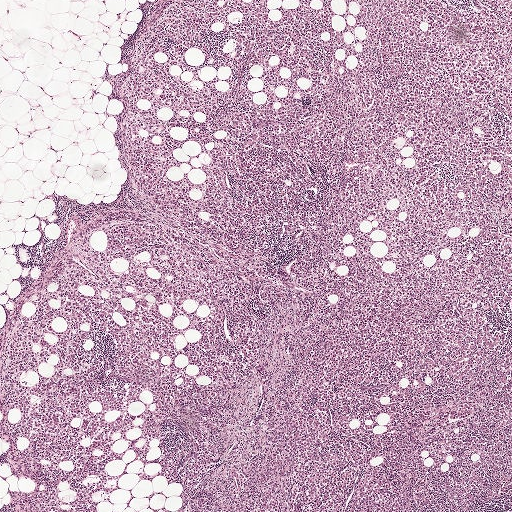
This is a crop of a whole-slide image: an H&E-stained breast-cancer sentinel lymph node section at roughly 2.5× magnification (the crop spans about 2.0 mm).
This field holds annotated metastatic tumour.
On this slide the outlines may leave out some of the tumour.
Boundaries of five metastatic tumour regions, simplified and listed clockwise, largest first: region 1: (511, 233), (511, 313), (486, 316), (502, 334), (477, 380), (444, 400), (432, 377), (405, 376), (403, 362), (396, 360), (386, 368), (379, 396), (361, 408), (315, 388), (315, 344), (344, 307), (398, 272), (441, 263), (461, 244); region 2: (338, 104), (382, 120), (390, 138), (393, 158), (405, 170), (405, 179), (396, 192), (362, 217), (353, 230), (327, 235), (322, 230), (324, 184), (302, 149), (300, 129), (319, 105); region 3: (511, 418), (511, 478), (477, 497), (462, 511), (429, 511), (440, 499), (443, 486), (456, 468), (464, 444), (476, 437), (498, 434); region 4: (306, 457), (305, 473), (287, 490), (283, 498), (282, 511), (207, 511), (225, 501), (273, 480), (290, 464), (292, 459); region 5: (474, 0), (511, 0), (511, 63), (504, 61), (485, 36), (482, 20), (475, 7).
The annotated tumour makes up about 15% of the crop.